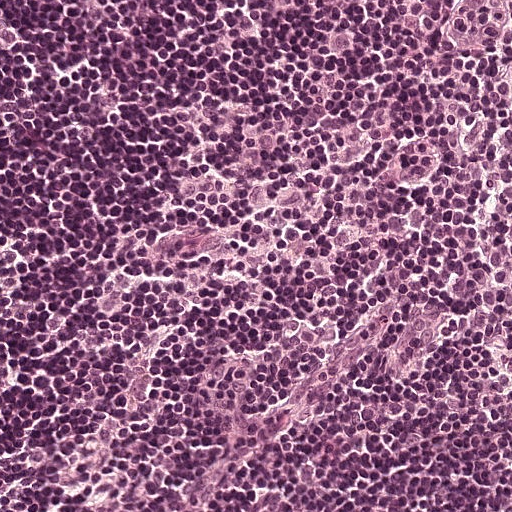
A 0.25-mm field of an H&E-stained sentinel lymph node from a breast-cancer patient (whole-slide image), shown at about 20×.
Question: Is any metastatic breast cancer visible in this crop?
Answer: No. No metastatic tumour is outlined in this field.